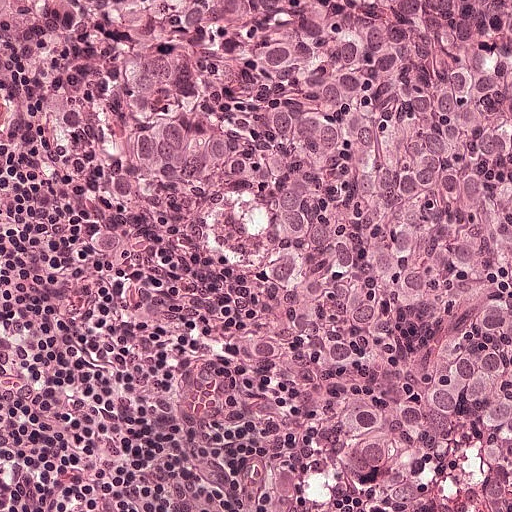
A 0.25-mm field of an H&E-stained sentinel lymph node from a breast-cancer patient (whole-slide image), shown at about 20×.
Metastatic tumour outline, simplified to 21 points and listed clockwise in crop pixels (x, y): (0, 0), (511, 0), (511, 511), (488, 511), (480, 452), (444, 511), (338, 511), (328, 479), (300, 452), (186, 394), (189, 354), (230, 318), (252, 217), (200, 215), (133, 254), (83, 260), (88, 115), (69, 76), (69, 37), (20, 68), (4, 60).
About 70% of this field is tumour.